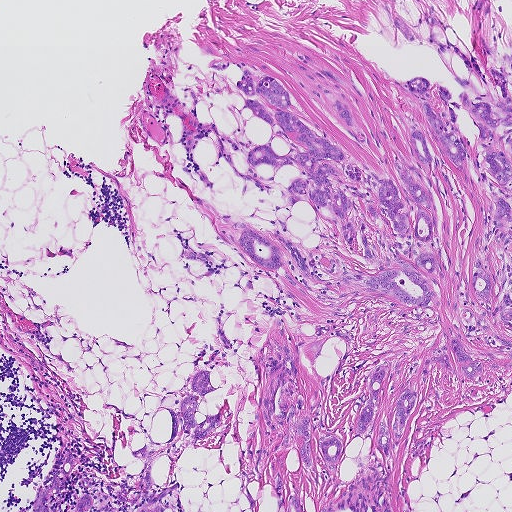
Lymph node section stained with H&E, from a whole-slide image of a breast-cancer sentinel node. Magnification about 5×, about 0.93 mm across the frame.
Question: Does this lymph node field contain metastatic tumour?
Answer: Yes.
Outlines of the eight largest metastatic tumour regions, each a closed clockwise path in crop pixels (x, y), largest first: region 1: (244, 70), (279, 82), (305, 126), (346, 155), (333, 161), (344, 172), (369, 174), (361, 163), (404, 202), (395, 152), (417, 170), (436, 204), (435, 240), (416, 245), (435, 256), (429, 306), (334, 281), (305, 296), (242, 249), (234, 222), (278, 245), (300, 283), (333, 278), (339, 262), (380, 273), (328, 206), (308, 192), (286, 205), (303, 174), (261, 164), (274, 181), (252, 177), (252, 146), (289, 149), (242, 109), (258, 97), (235, 84); region 2: (490, 65), (502, 66), (511, 82), (511, 361), (467, 377), (450, 350), (455, 377), (432, 360), (423, 385), (424, 367), (432, 352), (447, 345), (448, 350), (456, 336), (472, 354), (484, 355), (497, 348), (474, 323), (480, 308), (470, 280), (475, 261), (489, 239), (494, 203), (488, 186), (473, 161), (480, 131), (461, 100), (465, 90), (470, 101), (477, 91), (474, 86), (456, 83), (453, 75), (470, 82), (485, 94), (502, 98); region 3: (410, 78), (426, 78), (430, 83), (430, 101), (436, 112), (441, 111), (444, 106), (437, 96), (436, 82), (451, 93), (451, 99), (448, 102), (454, 102), (460, 105), (459, 111), (450, 104), (449, 106), (456, 115), (455, 122), (466, 150), (466, 156), (463, 162), (466, 174), (452, 163), (437, 143), (424, 137), (432, 160), (429, 164), (420, 163), (410, 145), (412, 115), (422, 130), (435, 141), (417, 102), (404, 88), (405, 82); region 4: (297, 52), (308, 54), (312, 58), (309, 68), (326, 69), (340, 78), (358, 128), (367, 135), (370, 128), (374, 131), (381, 140), (379, 151), (370, 138), (371, 147), (364, 143), (361, 147), (331, 107), (322, 100), (306, 93), (298, 84), (298, 62), (295, 57); region 5: (203, 370), (208, 370), (213, 387), (218, 389), (205, 394), (198, 405), (195, 416), (198, 424), (213, 414), (220, 413), (220, 419), (210, 434), (194, 442), (182, 430), (183, 418), (179, 406), (181, 401), (186, 396), (197, 395), (190, 387), (190, 381), (193, 375); region 6: (407, 390), (413, 390), (417, 394), (416, 405), (404, 426), (394, 456), (390, 446), (387, 459), (380, 450), (375, 440), (384, 410), (391, 431), (397, 397); region 7: (301, 397), (310, 420), (310, 451), (312, 463), (309, 467), (304, 464), (299, 454), (301, 437), (296, 435), (286, 446), (275, 450), (282, 439), (288, 415), (296, 406), (296, 400); region 8: (381, 364), (386, 367), (386, 373), (378, 395), (377, 413), (372, 424), (365, 433), (359, 433), (355, 430), (360, 407), (368, 398), (370, 378), (376, 367).
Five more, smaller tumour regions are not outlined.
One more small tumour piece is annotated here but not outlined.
About 15% of this field is tumour.